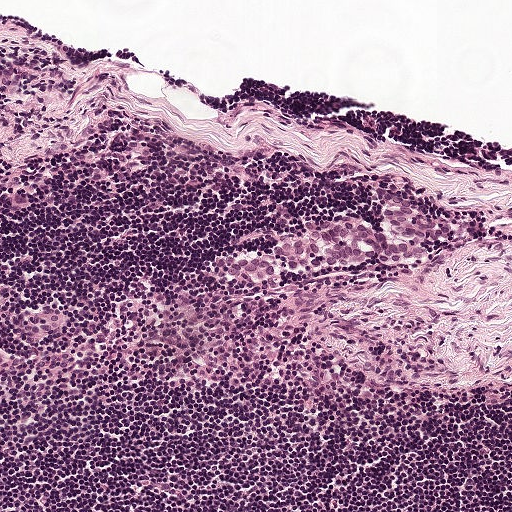
Lymph node section stained with H&E, from a whole-slide image of a breast-cancer sentinel node. Magnification about 10×, about 0.5 mm across the frame.
Metastatic tumour is annotated in this field.
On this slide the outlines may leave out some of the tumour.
Metastatic tumour outline, simplified to 20 points and listed clockwise in crop pixels (x, y): (410, 206), (455, 233), (432, 239), (432, 252), (420, 260), (369, 256), (322, 270), (284, 271), (268, 282), (249, 275), (225, 276), (216, 263), (216, 258), (227, 252), (266, 249), (309, 220), (358, 216), (380, 227), (384, 226), (382, 209).
The annotated tumour makes up about 5% of the crop.